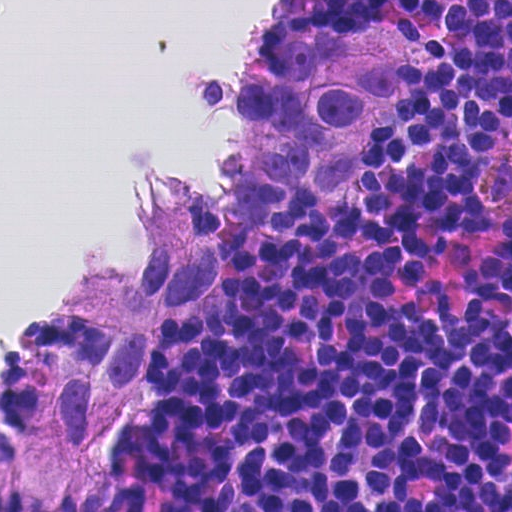
This is a crop of a whole-slide image: an H&E-stained breast-cancer sentinel lymph node section at roughly 40× magnification (the crop spans about 0.12 mm).
Question: Outline the metastatic carcinoma in this image, as closed paths of (x, y) pixel coordinates.
Answer: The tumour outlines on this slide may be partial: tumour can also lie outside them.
Tumour region outline (a closed clockwise path, crop pixels): (383, 19), (424, 60), (374, 167), (325, 201), (266, 214), (223, 282), (172, 314), (115, 445), (109, 503), (36, 511), (9, 499), (61, 384), (108, 345), (13, 332), (71, 276), (131, 265), (146, 236), (128, 202), (181, 174), (216, 193), (229, 87), (265, 39).
About 25% of the image area is annotated as tumour.